A 1.9-mm field of an H&E-stained sentinel lymph node from a breast-cancer patient (whole-slide image), shown at about 2.5×.
Image:
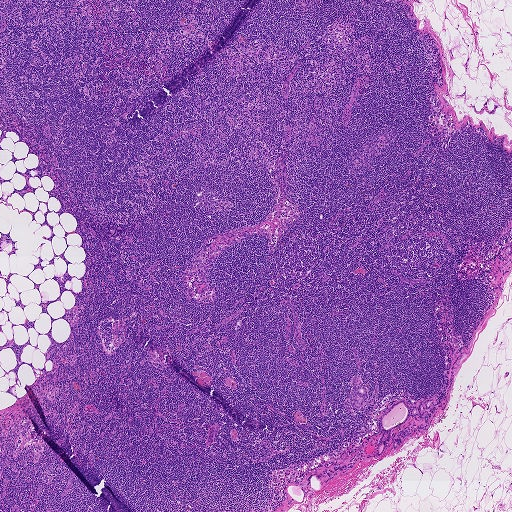
Question:
Where is the metastatic tumour in this field? Give each region's outline as (x, y) pixel points.
Answer:
Three metastatic tumour regions, each outlined as a closed clockwise path in crop pixels (x, y), largest first: region 1: (401, 399), (405, 399), (409, 407), (418, 407), (425, 400), (433, 399), (432, 405), (426, 410), (429, 413), (428, 421), (422, 422), (418, 415), (409, 417), (404, 423), (391, 431), (390, 437), (386, 442), (384, 450), (379, 455), (376, 452), (382, 434), (378, 429), (378, 418), (392, 404); region 2: (354, 376), (360, 378), (362, 384), (367, 388), (365, 404), (360, 408), (354, 408), (349, 401), (349, 393), (353, 385), (350, 379); region 3: (406, 426), (408, 426), (412, 429), (412, 434), (405, 438), (400, 438), (401, 442), (400, 444), (394, 449), (390, 443), (391, 440), (397, 437), (396, 436), (398, 432).
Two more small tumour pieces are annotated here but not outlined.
Tumour covers under 5% of the frame.